Question: 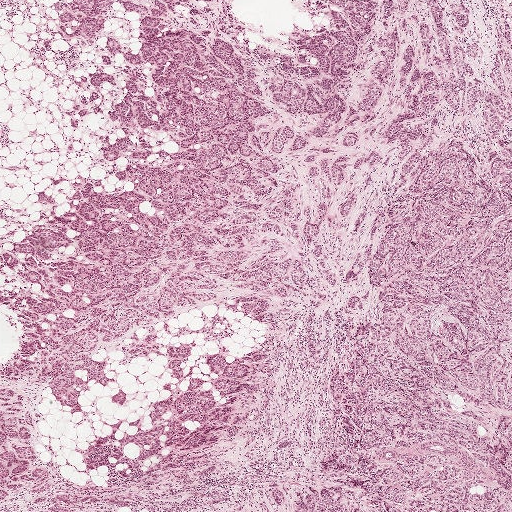
Which magnification is this H&E lymph node field most likely shown at?

Choices:
 (A) about 40×
 (B) about 5×
 (C) about 2.5×
 (D) about 20×
 (E) about 10×

Answer: (C) about 2.5×
A 2.0-mm field of an H&E-stained sentinel lymph node from a breast-cancer patient (whole-slide image), shown at about 2.5×.